Image:
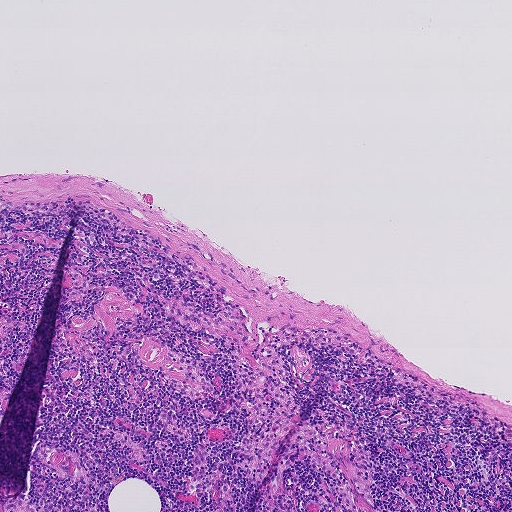
A 0.93-mm field of an H&E-stained sentinel lymph node from a breast-cancer patient (whole-slide image), shown at about 5×.
Question:
Does this lymph node field contain metastatic tumour?
Answer:
No: no metastatic tumour is outlined anywhere in this field.